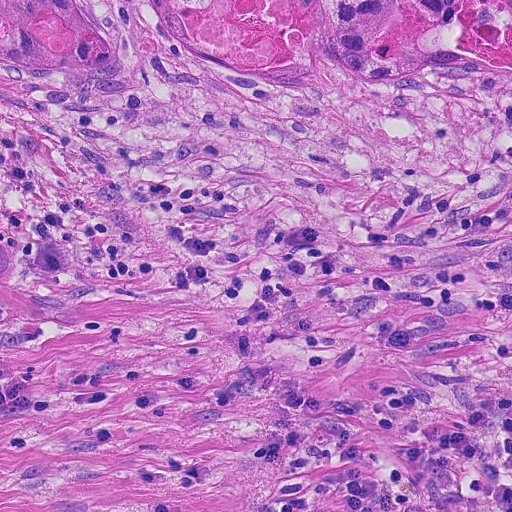
H&E-stained section of a sentinel lymph node (breast cancer), from a whole-slide image, viewed at about 20×: the field is about 0.23 mm across.
Tumour region outline (a closed clockwise path, crop pixels): (0, 0), (511, 0), (511, 73), (451, 72), (354, 88), (332, 68), (288, 88), (239, 89), (148, 56), (110, 88), (0, 87).
The annotated tumour makes up about 15% of the crop.